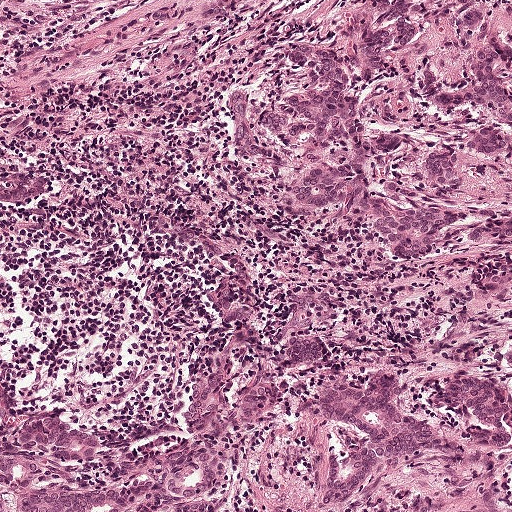
A 0.5-mm field of an H&E-stained sentinel lymph node from a breast-cancer patient (whole-slide image), shown at about 10×.
Eight metastatic tumour regions, each outlined as a closed clockwise path in crop pixels (x, y), largest first: region 1: (236, 286), (256, 333), (274, 343), (286, 332), (283, 305), (305, 287), (322, 305), (319, 340), (330, 345), (334, 361), (290, 380), (278, 416), (231, 450), (223, 486), (202, 511), (0, 511), (0, 398), (28, 419), (86, 430), (122, 452), (164, 443), (186, 422), (210, 330), (212, 293); region 2: (384, 0), (475, 0), (428, 15), (424, 64), (400, 65), (406, 73), (394, 91), (371, 88), (371, 130), (414, 150), (402, 169), (365, 179), (395, 206), (470, 224), (444, 274), (426, 286), (378, 264), (366, 237), (298, 213), (295, 180), (269, 137), (296, 86), (292, 52), (360, 24); region 3: (370, 373), (395, 380), (396, 410), (455, 442), (462, 450), (462, 458), (458, 464), (437, 460), (404, 465), (386, 462), (359, 499), (338, 511), (319, 511), (315, 506), (324, 470), (316, 399), (321, 392); region 4: (486, 10), (498, 21), (511, 45), (511, 73), (507, 74), (507, 78), (511, 94), (511, 175), (503, 164), (477, 158), (483, 143), (506, 136), (510, 129), (452, 123), (438, 118), (427, 104), (432, 82), (445, 83), (456, 97), (468, 97), (474, 91), (477, 77), (472, 32), (475, 18); region 5: (455, 374), (456, 381), (464, 376), (476, 375), (497, 383), (511, 412), (511, 452), (478, 444), (461, 436), (454, 418), (437, 401), (445, 379); region 6: (441, 157), (455, 157), (463, 162), (477, 196), (474, 205), (466, 208), (453, 208), (443, 206), (438, 202), (436, 193), (436, 182), (431, 175), (431, 170); region 7: (501, 226), (511, 227), (511, 259), (491, 260), (474, 256), (473, 251), (478, 238); region 8: (511, 342), (511, 395), (505, 384), (505, 376), (508, 371), (508, 366), (505, 360), (504, 360), (505, 347), (507, 347), (508, 345), (510, 344).
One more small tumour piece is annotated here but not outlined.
Tumour covers about 30% of the frame.